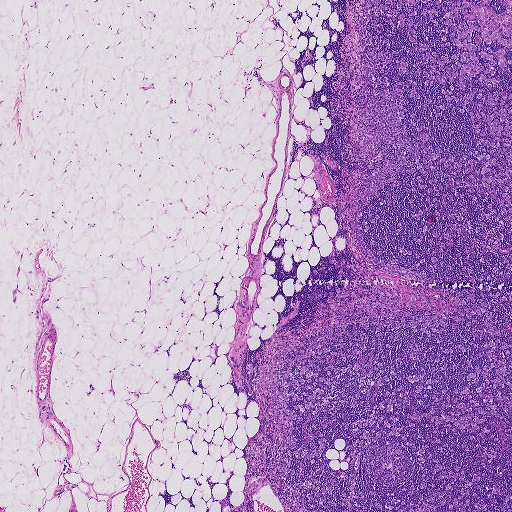
Lymph node section stained with H&E, from a whole-slide image of a breast-cancer sentinel node. Magnification about 2.5×, about 1.9 mm across the frame.
This field holds annotated metastatic tumour.
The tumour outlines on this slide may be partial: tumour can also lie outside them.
The outlined metastatic tumour's edge, as a closed clockwise path of 19 points: (511, 0), (511, 511), (220, 511), (222, 497), (243, 501), (260, 424), (230, 358), (241, 310), (250, 380), (269, 338), (309, 325), (333, 288), (406, 280), (352, 268), (341, 215), (343, 159), (377, 161), (334, 105), (357, 1).
About 40% of the image area is annotated as tumour.